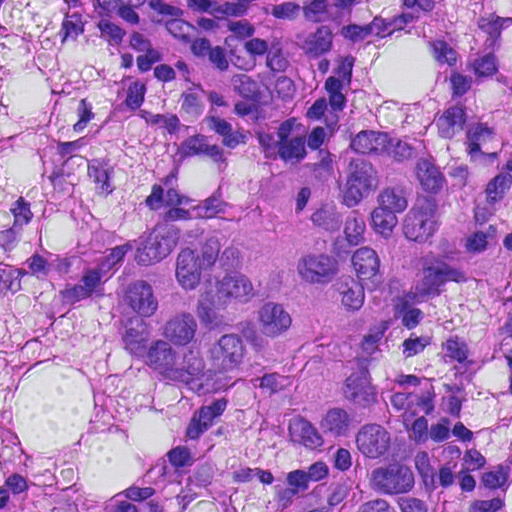
H&E-stained section of a sentinel lymph node (breast cancer), from a whole-slide image, viewed at about 40×: the field is about 0.12 mm across.
One metastatic tumour region; its boundary, reduced to 21 corners and listed clockwise: (389, 129), (433, 153), (456, 196), (445, 262), (380, 338), (382, 389), (451, 461), (450, 511), (310, 511), (311, 449), (281, 429), (261, 383), (174, 394), (128, 371), (106, 328), (114, 280), (144, 240), (188, 218), (237, 218), (255, 189), (339, 136).
The annotated tumour makes up about 30% of the crop.